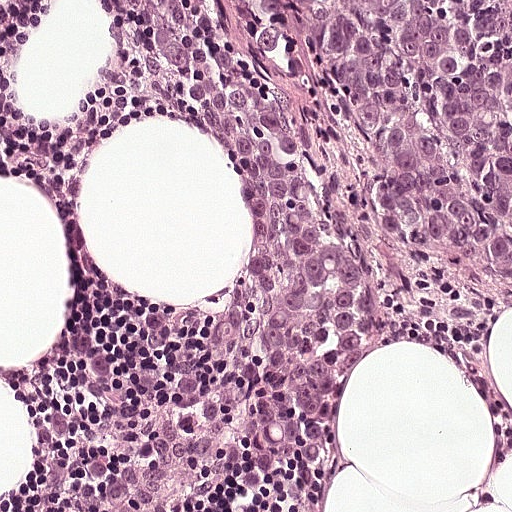
Lymph node section stained with H&E, from a whole-slide image of a breast-cancer sentinel node. Magnification about 20×, about 0.25 mm across the frame.
Metastatic tumour is annotated in this field.
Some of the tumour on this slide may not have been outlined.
Metastatic tumour outline, simplified to 16 points and listed clockwise in crop pixels (x, y): (511, 0), (511, 300), (406, 286), (368, 322), (330, 440), (328, 511), (240, 511), (250, 451), (204, 330), (209, 309), (256, 263), (261, 209), (208, 139), (159, 148), (135, 134), (92, 4).
About 45% of the image area is annotated as tumour.